Question: 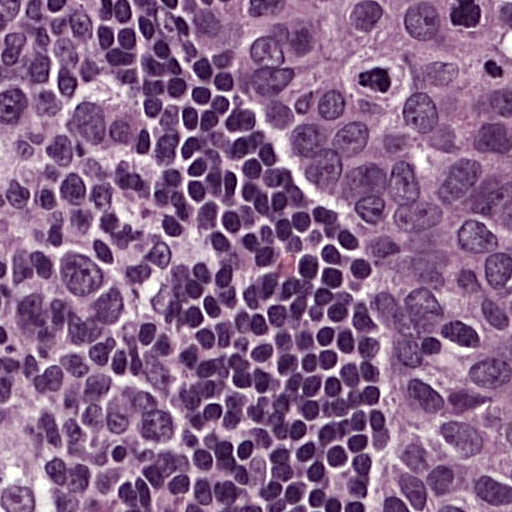
About what magnification does this crop show?

Choices:
 (A) about 40×
 (B) about 2.5×
 (C) about 20×
 (D) about 5×
 (E) about 10×

Answer: (A) about 40×
H&E-stained section of a sentinel lymph node (breast cancer), from a whole-slide image, viewed at about 40×: the field is about 0.12 mm across.
The outlined metastatic tumour's edge, as a closed clockwise path of 8 points: (163, 0), (511, 0), (511, 511), (347, 511), (371, 374), (356, 288), (324, 206), (212, 77).
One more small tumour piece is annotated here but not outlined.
The annotated tumour makes up about 40% of the crop.